Question: 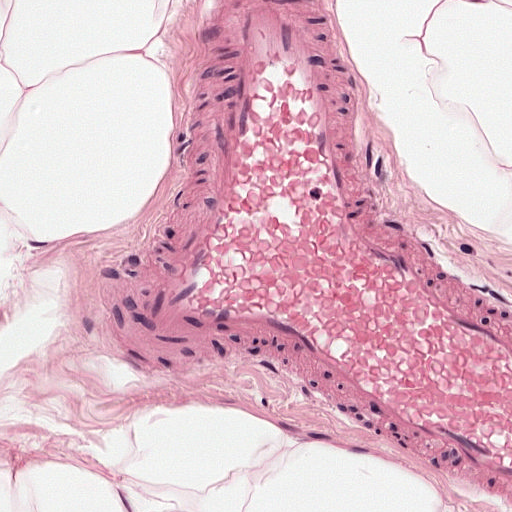
At roughly what magnification is this field shown?

Choices:
 (A) about 2.5×
 (B) about 20×
 (C) about 5×
 (D) about 10×
 (E) about 40×

Answer: (B) about 20×
This is a crop of a whole-slide image: an H&E-stained breast-cancer sentinel lymph node section at roughly 20× magnification (the crop spans about 0.25 mm).